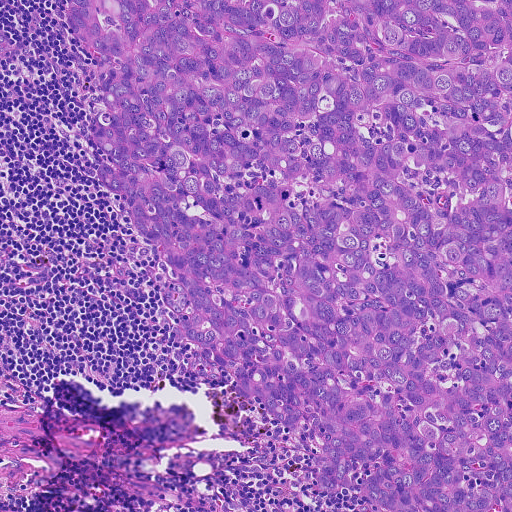
Lymph node section stained with H&E, from a whole-slide image of a breast-cancer sentinel node. Magnification about 10×, about 0.46 mm across the frame.
One metastatic tumour region; its boundary, reduced to 18 corners and listed clockwise: (511, 0), (511, 511), (389, 511), (340, 487), (319, 490), (318, 424), (281, 423), (241, 397), (198, 345), (174, 336), (154, 247), (96, 174), (110, 161), (88, 120), (103, 108), (98, 64), (75, 38), (66, 3).
Tumour covers about 65% of the frame.